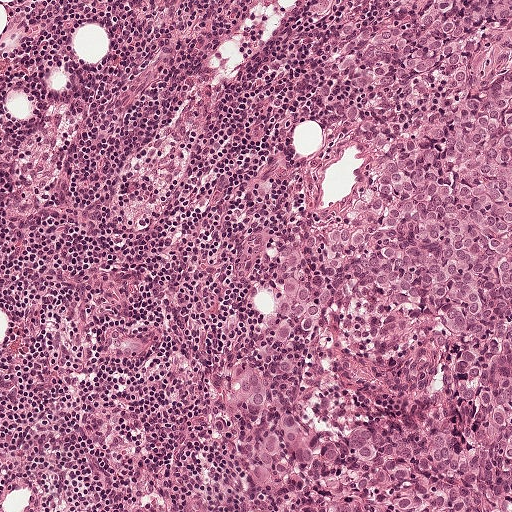
This is a crop of a whole-slide image: an H&E-stained breast-cancer sentinel lymph node section at roughly 10× magnification (the crop spans about 0.5 mm).
Tumour region outline (a closed clockwise path, crop pixels): (360, 0), (511, 0), (511, 511), (300, 511), (300, 494), (268, 509), (212, 422), (220, 388), (278, 313), (271, 252), (313, 234), (358, 184), (349, 135), (310, 106).
About 45% of this field is tumour.